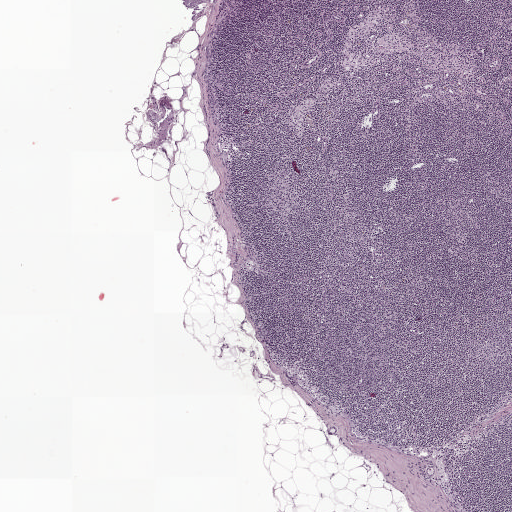
Lymph node section stained with H&E, from a whole-slide image of a breast-cancer sentinel node. Magnification about 2.5×, about 2.0 mm across the frame.
Question: Which parts of this field are metastatic tumour? Answer with the outline of each region, in pixels.
Answer: One metastatic tumour region; its boundary, reduced to 6 corners and listed clockwise: (225, 8), (227, 11), (227, 15), (217, 23), (218, 17), (221, 12).
Tumour covers under 5% of the frame.

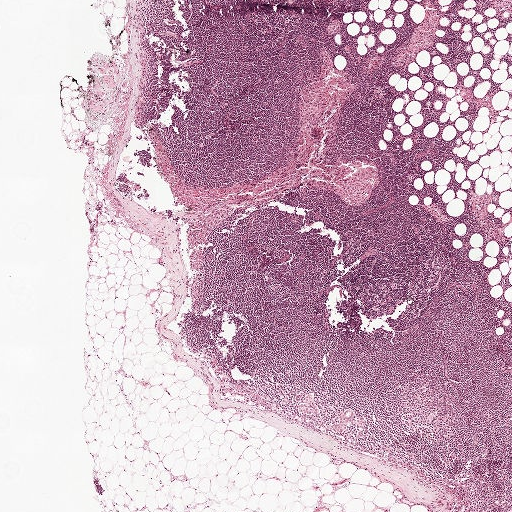
Lymph node section stained with H&E, from a whole-slide image of a breast-cancer sentinel node. Magnification about 2.5×, about 2.0 mm across the frame.
Question: Which parts of this field are metastatic tumour? Answer with the outline of each region, in pixels.
Answer: Outlines of two tumour regions, largest first (closed clockwise paths, crop pixels): region 1: (344, 410), (352, 410), (354, 413), (353, 419), (355, 420), (361, 416), (363, 417), (365, 420), (364, 426), (361, 428), (352, 425), (348, 425), (346, 426), (347, 430), (337, 433), (325, 429), (326, 423), (337, 420), (338, 412); region 2: (310, 394), (313, 398), (317, 409), (315, 414), (301, 414), (296, 409), (297, 403), (302, 401), (302, 395).
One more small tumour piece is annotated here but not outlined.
Tumour covers under 5% of the frame.

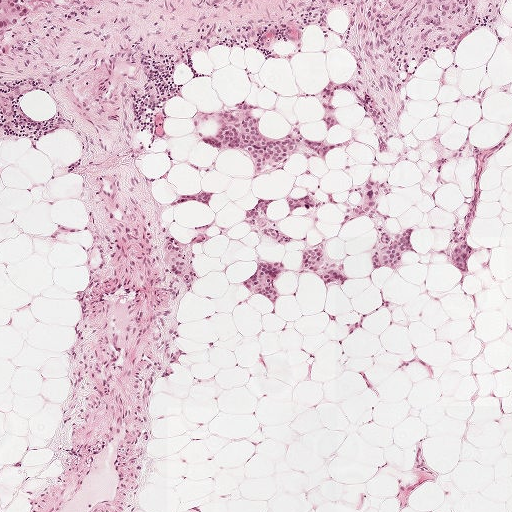
This is a crop of a whole-slide image: an H&E-stained breast-cancer sentinel lymph node section at roughly 5× magnification (the crop spans about 1 mm).
Question: Which parts of this field are metastatic tumour? Answer with the outline of each region, in pixels.
Answer: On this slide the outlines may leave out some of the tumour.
Outlines of eight tumour regions, largest first (closed clockwise paths, crop pixels): region 1: (249, 100), (262, 106), (251, 113), (259, 118), (258, 131), (269, 138), (282, 137), (297, 127), (302, 138), (326, 140), (336, 145), (336, 150), (327, 159), (308, 161), (295, 150), (278, 166), (254, 178), (256, 158), (236, 148), (210, 147), (196, 137), (200, 132), (213, 132), (221, 112); region 2: (0, 0), (59, 0), (39, 10), (17, 30), (5, 49), (0, 53); region 3: (383, 230), (397, 235), (411, 230), (414, 251), (404, 254), (400, 266), (397, 268), (373, 269), (370, 266), (369, 259), (380, 244), (380, 231); region 4: (258, 261), (276, 262), (283, 265), (276, 285), (277, 295), (274, 307), (270, 301), (260, 295), (253, 294), (241, 282), (254, 275); region 5: (258, 199), (272, 201), (264, 209), (266, 218), (276, 225), (280, 232), (294, 241), (294, 247), (285, 247), (273, 244), (244, 223), (244, 215), (254, 211), (257, 205); region 6: (170, 242), (182, 250), (196, 267), (193, 282), (189, 288), (177, 280), (163, 263), (166, 246); region 7: (322, 247), (324, 251), (321, 270), (323, 272), (340, 273), (344, 275), (346, 281), (343, 283), (324, 283), (314, 274), (298, 268), (300, 255), (303, 251); region 8: (332, 80), (336, 84), (348, 84), (352, 89), (350, 92), (340, 89), (334, 93), (332, 106), (340, 124), (328, 131), (325, 131), (322, 122), (323, 109), (315, 98), (324, 85).
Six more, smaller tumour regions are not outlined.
About 5% of the image area is annotated as tumour.

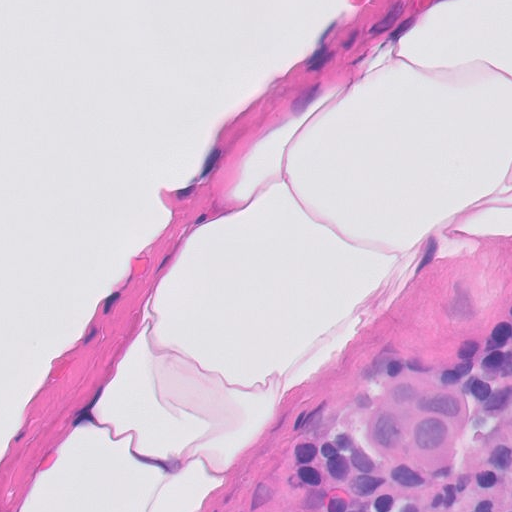
This is a crop of a whole-slide image: an H&E-stained breast-cancer sentinel lymph node section at roughly 40× magnification (the crop spans about 0.13 mm).
Question: Which parts of this field are metastatic tumour? Answer with the outline of each region, in pixels.
Answer: Tumour region outline (a closed clockwise path, crop pixels): (389, 352), (492, 354), (511, 433), (511, 471), (382, 497), (324, 432).
The annotated tumour makes up about 10% of the crop.